A 0.26-mm field of an H&E-stained sentinel lymph node from a breast-cancer patient (whole-slide image), shown at about 20×.
Question: 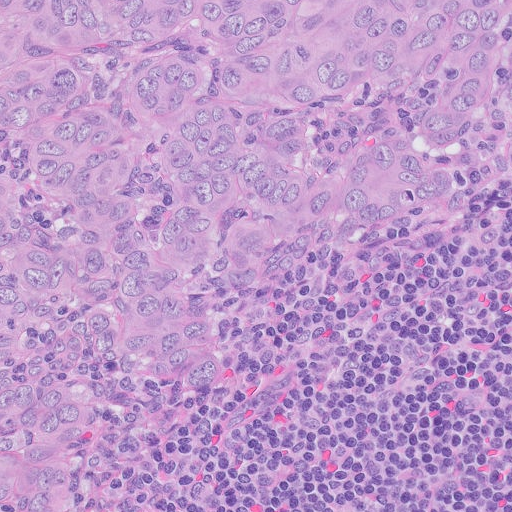
Estimate the proportion of this field that is metastatic tumour.

Choices:
 (A) none: no tumour is outlined
 (B) about 10% to 20%
 (C) about 50% or more
 (D) about 5% or less
 (E) about 25% to 45%

Answer: (C) about 50% or more
About 65% of the field is tumour.
One metastatic tumour region; its boundary, reduced to 14 corners and listed clockwise: (0, 0), (511, 0), (511, 165), (449, 220), (362, 245), (284, 286), (240, 288), (221, 373), (186, 398), (142, 386), (112, 418), (88, 503), (102, 511), (0, 511).